This is a crop of a whole-slide image: an H&E-stained breast-cancer sentinel lymph node section at roughly 5× magnification (the crop spans about 1 mm).
Image:
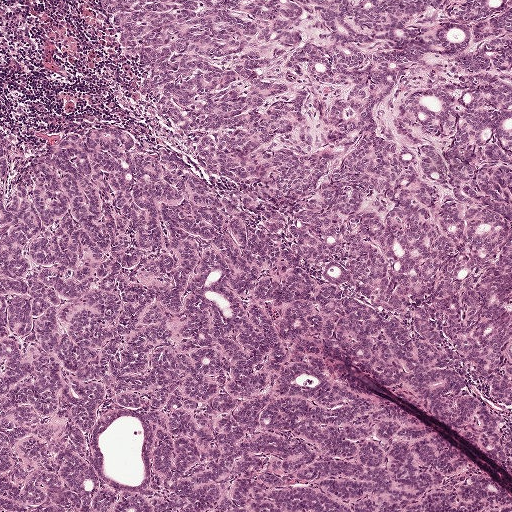
Question:
Does this lymph node field contain metastatic tumour?
Answer:
Yes.
One metastatic tumour region; its boundary, reduced to 16 corners and listed clockwise: (103, 0), (511, 0), (511, 474), (331, 356), (511, 497), (511, 511), (0, 511), (0, 132), (3, 203), (27, 151), (90, 122), (152, 136), (205, 179), (242, 186), (192, 162), (127, 63).
About 90% of this field is tumour.